A 0.25-mm field of an H&E-stained sentinel lymph node from a breast-cancer patient (whole-slide image), shown at about 20×.
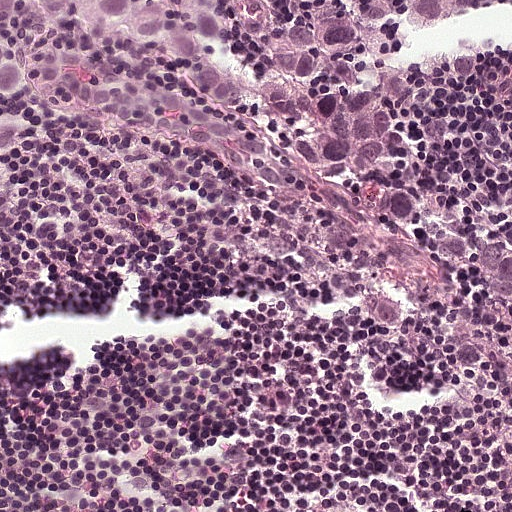
Metastatic tumour is annotated in this field.
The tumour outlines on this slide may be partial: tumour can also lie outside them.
The outlined metastatic tumour's edge, as a closed clockwise path of 8 points: (0, 0), (511, 0), (511, 414), (425, 321), (367, 232), (236, 134), (82, 84), (4, 163).
The annotated tumour makes up about 40% of the crop.